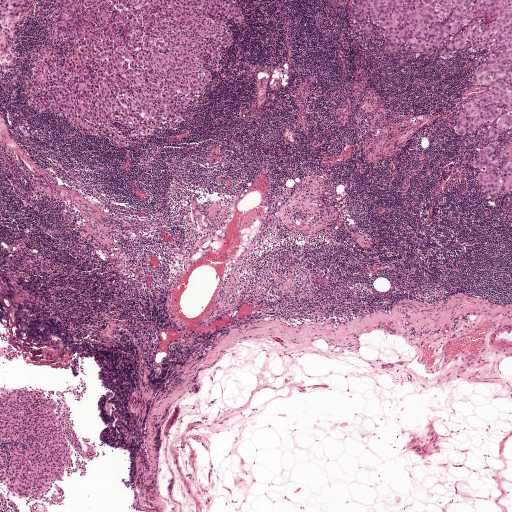
A 2.0-mm field of an H&E-stained sentinel lymph node from a breast-cancer patient (whole-slide image), shown at about 2.5×.
Question: Trace the edge of each tumour region in this crop, as (x, y) pixel points.
Answer: Outlines of four tumour regions, largest first (closed clockwise paths, crop pixels): region 1: (0, 0), (239, 0), (249, 23), (243, 32), (235, 25), (199, 114), (134, 147), (93, 142), (28, 107), (21, 88), (46, 31), (41, 22), (31, 18), (16, 33), (18, 63), (3, 78); region 2: (315, 0), (511, 0), (511, 192), (486, 201), (475, 180), (479, 171), (468, 163), (474, 156), (464, 158), (463, 137), (454, 132), (460, 97), (481, 93), (488, 85), (474, 87), (466, 80), (468, 70), (484, 54), (433, 64), (391, 62), (378, 46), (358, 40), (343, 12); region 3: (80, 381), (89, 387), (86, 398), (78, 404), (69, 403), (95, 451), (91, 471), (84, 480), (63, 482), (65, 502), (55, 505), (22, 500), (18, 509), (0, 511), (0, 385), (6, 382), (50, 392); region 4: (511, 202), (511, 238), (506, 229), (504, 219).
About 20% of this field is tumour.